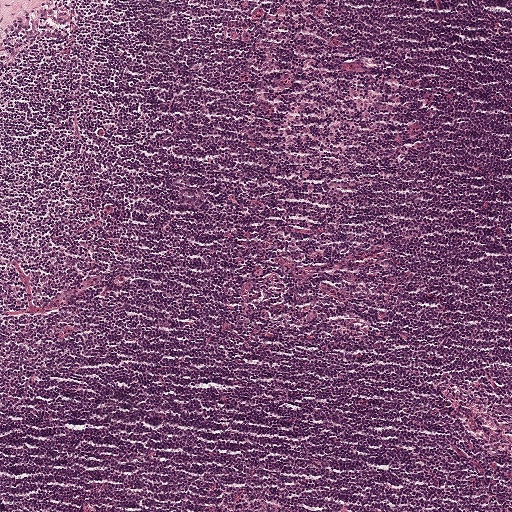
This is a crop of a whole-slide image: an H&E-stained breast-cancer sentinel lymph node section at roughly 5× magnification (the crop spans about 1 mm).
Question: Is there metastatic carcinoma in this field?
Answer: No. No metastatic tumour is outlined in this field.